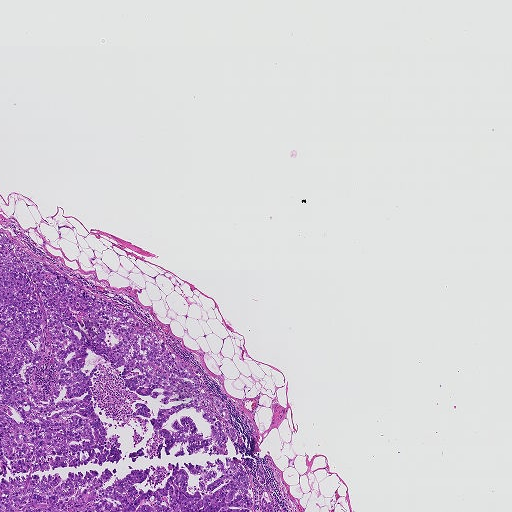
H&E-stained section of a sentinel lymph node (breast cancer), from a whole-slide image, viewed at about 2.5×: the field is about 1.9 mm across.
Boundaries of three metastatic tumour regions, simplified and listed clockwise, largest first: region 1: (0, 231), (197, 369), (227, 449), (134, 462), (127, 455), (145, 454), (149, 420), (191, 398), (135, 392), (151, 417), (136, 416), (146, 433), (130, 421), (134, 447), (95, 407), (120, 458), (9, 471), (4, 457), (1, 473); region 2: (237, 460), (249, 477), (252, 511), (0, 511), (0, 481), (113, 474), (105, 489), (133, 469), (148, 469), (144, 481), (132, 486), (153, 492), (172, 470), (152, 488), (143, 486), (153, 472), (149, 467), (167, 470), (169, 462), (188, 475), (187, 490), (194, 494), (200, 475), (184, 466); region 3: (265, 490), (269, 494), (273, 508), (273, 511), (262, 511), (261, 506), (261, 501), (262, 496).
Tumour covers about 15% of the frame.